Question: 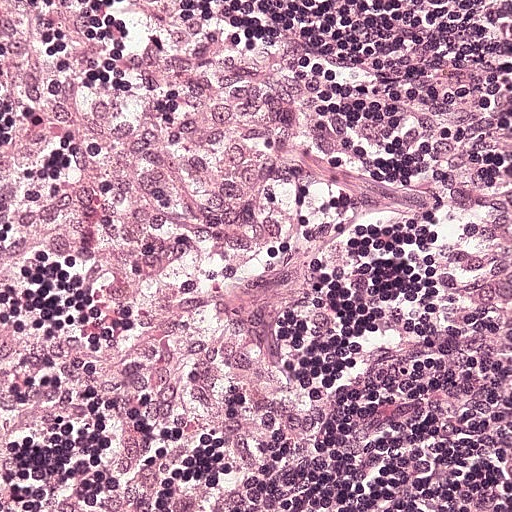
At roughly what magnification is this field shown?

Choices:
 (A) about 20×
 (B) about 5×
 (C) about 2.5×
 (D) about 40×
 (E) about 10×

Answer: (A) about 20×
A 0.25-mm field of an H&E-stained sentinel lymph node from a breast-cancer patient (whole-slide image), shown at about 20×.